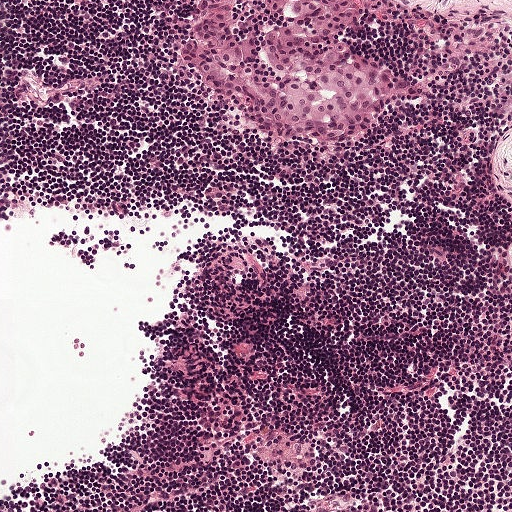
Lymph node section stained with H&E, from a whole-slide image of a breast-cancer sentinel node. Magnification about 10×, about 0.5 mm across the frame.
Question: Outline the metastatic carcinoma in this image, as closed paths of (x, y) pixel coordinates.
Answer: The outlined metastatic tumour's edge, as a closed clockwise path of 13 points: (220, 0), (367, 0), (368, 10), (343, 43), (401, 87), (388, 122), (350, 144), (302, 153), (238, 124), (192, 92), (176, 70), (176, 48), (194, 19).
About 10% of this field is tumour.

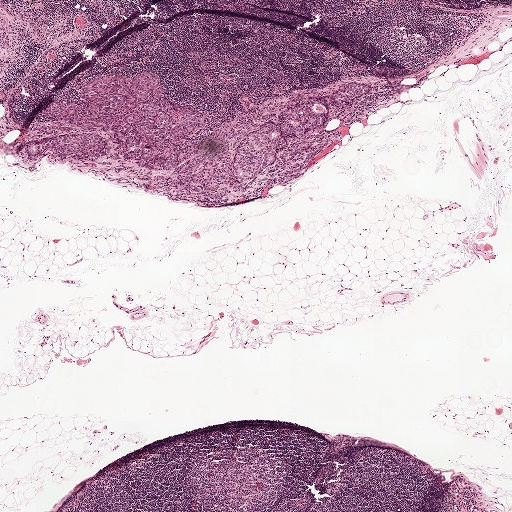
H&E-stained section of a sentinel lymph node (breast cancer), from a whole-slide image, viewed at about 2.5×: the field is about 2.0 mm across.
Question: Outline the metastatic carcinoma in this image, as closed paths of (x, y) pixel coordinates.
Answer: One metastatic tumour region; its boundary, reduced to 24 corners and listed clockwise: (142, 71), (207, 116), (192, 142), (245, 116), (277, 116), (299, 97), (324, 98), (330, 118), (344, 82), (369, 85), (375, 102), (346, 126), (327, 121), (341, 139), (253, 197), (190, 202), (112, 172), (115, 160), (25, 161), (30, 141), (79, 130), (48, 105), (78, 100), (98, 76).
The annotated tumour makes up about 10% of the crop.

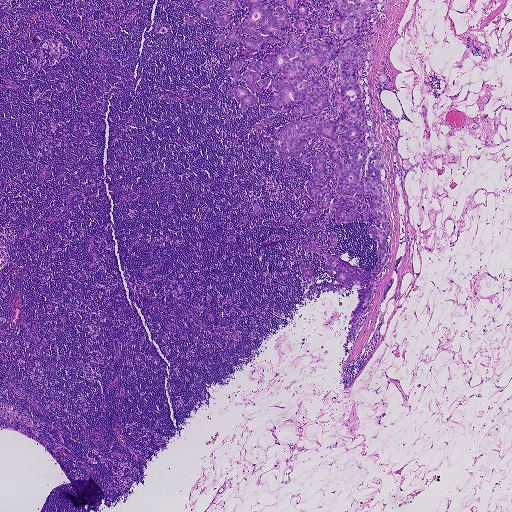
This is a crop of a whole-slide image: an H&E-stained breast-cancer sentinel lymph node section at roughly 2.5× magnification (the crop spans about 1.9 mm).
Question: Outline the metastatic carcinoma in this image, as closed paths of (x, y) pixel coordinates.
Answer: Boundaries of two metastatic tumour regions, simplified and listed clockwise, largest first: region 1: (377, 0), (354, 72), (389, 228), (351, 336), (359, 285), (302, 247), (333, 252), (334, 231), (336, 254), (370, 269), (372, 220), (355, 206), (318, 231), (329, 208), (278, 225), (308, 211), (301, 161), (327, 141), (284, 160), (275, 130), (316, 114), (292, 114), (304, 99), (270, 110), (257, 135), (272, 83), (244, 112), (227, 96), (253, 92), (251, 57), (226, 75), (240, 44), (215, 47), (249, 2); region 2: (237, 0), (239, 2), (239, 7), (235, 8), (232, 12), (231, 22), (227, 25), (218, 26), (214, 17), (205, 18), (195, 8), (195, 3), (202, 1).
Tumour covers about 10% of the frame.

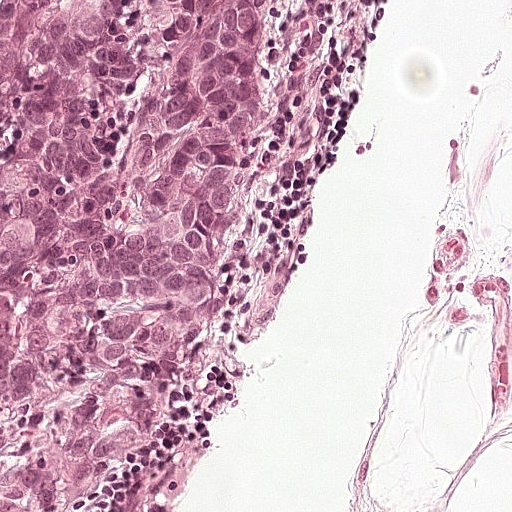
This is a crop of a whole-slide image: an H&E-stained breast-cancer sentinel lymph node section at roughly 20× magnification (the crop spans about 0.25 mm).
Question: Outline the metastatic carcinoma in this image, as closed paths of (x, y) pixel coordinates.
Answer: The outlined metastatic tumour's edge, as a closed clockwise path of 7 points: (283, 0), (242, 355), (196, 446), (88, 511), (0, 511), (0, 30), (39, 2).
Tumour covers about 45% of the frame.